Image:
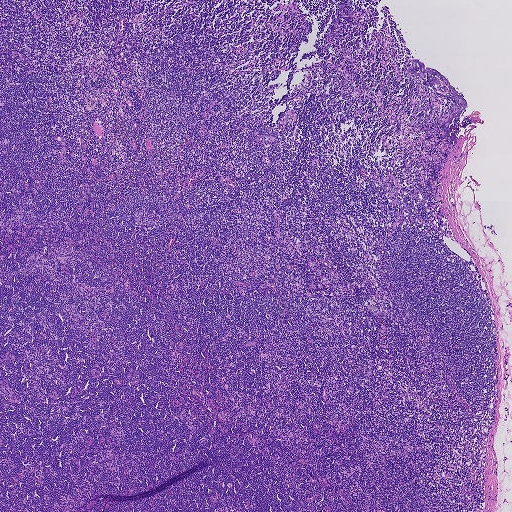
H&E-stained section of a sentinel lymph node (breast cancer), from a whole-slide image, viewed at about 2.5×: the field is about 1.9 mm across.
Question:
Is any metastatic breast cancer visible in this crop?
Answer:
No. No metastatic tumour is outlined in this field.